Question: 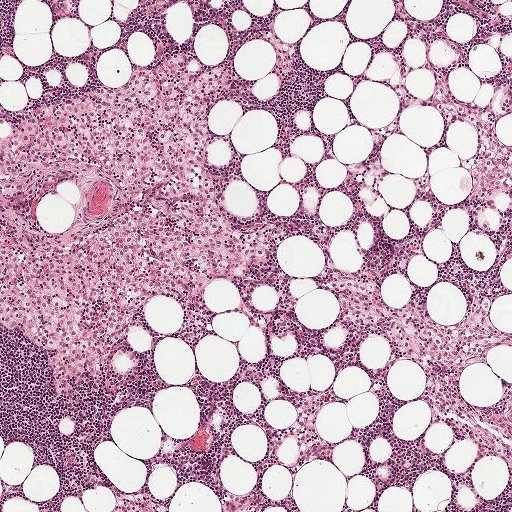
Which magnification is this H&E lymph node field most likely shown at?

Choices:
 (A) about 10×
 (B) about 2.5×
 (C) about 20×
 (D) about 5×
 (E) about 40×

Answer: (D) about 5×
This is a crop of a whole-slide image: an H&E-stained breast-cancer sentinel lymph node section at roughly 5× magnification (the crop spans about 1 mm).